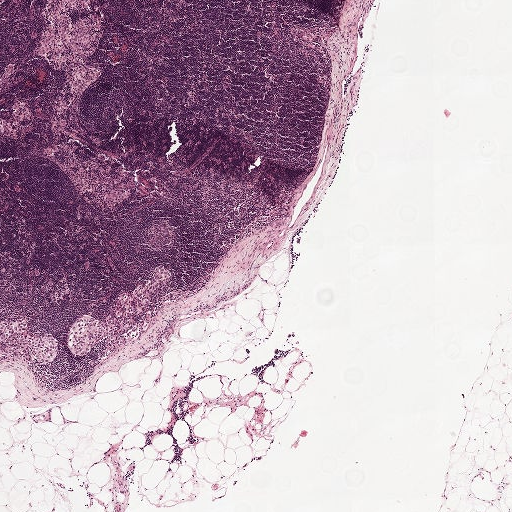
Lymph node section stained with H&E, from a whole-slide image of a breast-cancer sentinel node. Magnification about 2.5×, about 2.0 mm across the frame.
Question: Where is the metastatic tumour in this field? Give each region's outline as (x, y) pixel points.
Answer: Outlines of two tumour regions, largest first (closed clockwise paths, crop pixels): region 1: (159, 263), (166, 264), (172, 269), (172, 276), (150, 303), (137, 312), (129, 331), (130, 338), (116, 351), (106, 351), (107, 343), (104, 337), (83, 356), (76, 356), (69, 353), (67, 340), (76, 316), (86, 313), (99, 320), (108, 317), (119, 294), (134, 290), (152, 276); region 2: (6, 317), (17, 317), (29, 321), (32, 334), (48, 333), (57, 338), (57, 352), (50, 364), (43, 365), (37, 363), (32, 365), (27, 365), (19, 349), (10, 355), (5, 361), (0, 363), (0, 322).
Under 5% of the image area is annotated as tumour.